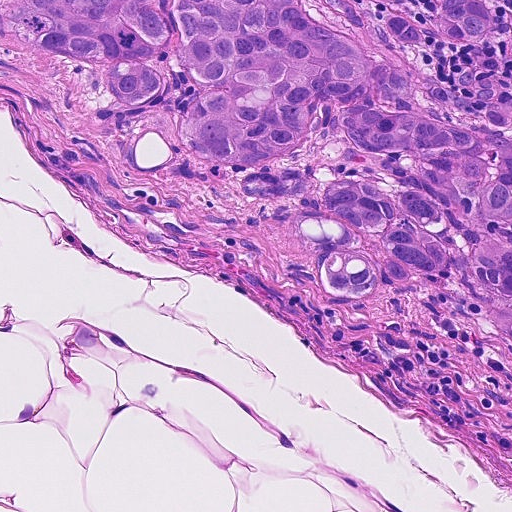
This is a crop of a whole-slide image: an H&E-stained breast-cancer sentinel lymph node section at roughly 20× magnification (the crop spans about 0.23 mm).
The outlined metastatic tumour's edge, as a closed clockwise path of 22 points: (0, 0), (412, 0), (412, 11), (430, 0), (507, 0), (511, 38), (477, 44), (433, 34), (398, 54), (511, 137), (511, 359), (458, 284), (414, 274), (372, 296), (326, 301), (282, 222), (173, 136), (182, 83), (145, 109), (96, 108), (68, 66), (0, 35).
About 35% of the image area is annotated as tumour.